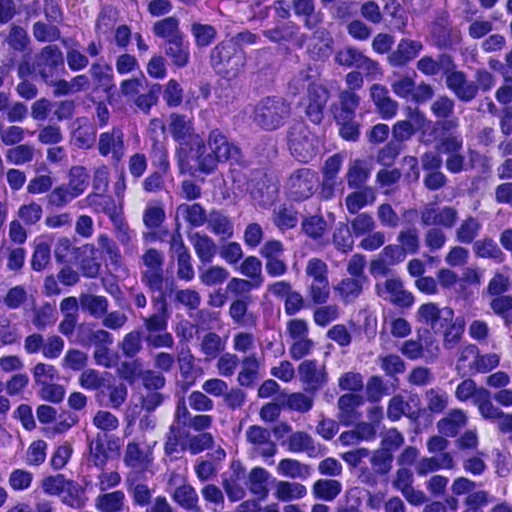
This is a crop of a whole-slide image: an H&E-stained breast-cancer sentinel lymph node section at roughly 40× magnification (the crop spans about 0.12 mm).
Metastatic tumour outline, simplified to 15 points and listed clockwise in crop pixels (x, y): (301, 28), (341, 40), (310, 69), (305, 111), (328, 148), (327, 191), (290, 216), (247, 215), (219, 182), (240, 142), (206, 113), (196, 72), (187, 63), (217, 32), (259, 39).
The annotated tumour makes up about 5% of the crop.